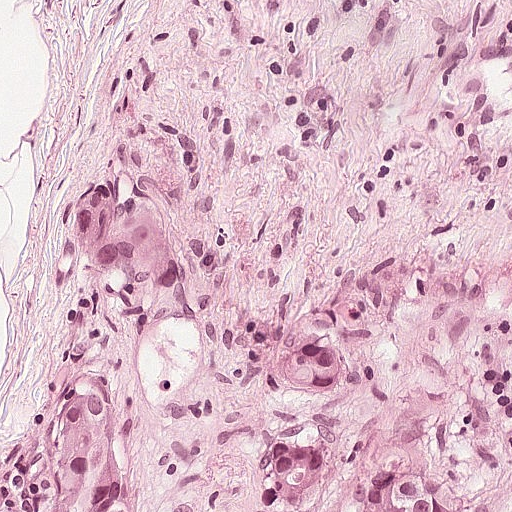
H&E-stained section of a sentinel lymph node (breast cancer), from a whole-slide image, viewed at about 20×: the field is about 0.25 mm across.
Boundaries of four metastatic tumour regions, simplified and listed clockwise, largest first: region 1: (84, 165), (114, 170), (145, 194), (176, 210), (193, 234), (190, 286), (166, 297), (126, 290), (102, 266), (62, 244), (47, 220), (47, 208), (53, 188), (67, 172); region 2: (69, 358), (94, 362), (133, 448), (149, 511), (24, 511), (42, 502), (61, 446), (48, 416), (50, 386); region 3: (424, 444), (445, 457), (453, 466), (461, 480), (468, 511), (345, 511), (350, 507), (356, 482), (368, 456), (383, 449); region 4: (288, 304), (334, 310), (340, 316), (344, 328), (348, 329), (351, 350), (350, 380), (340, 386), (306, 385), (284, 379), (268, 370), (259, 348), (259, 330).
About 15% of the image area is annotated as tumour.